H&E-stained section of a sentinel lymph node (breast cancer), from a whole-slide image, viewed at about 20×: the field is about 0.25 mm across.
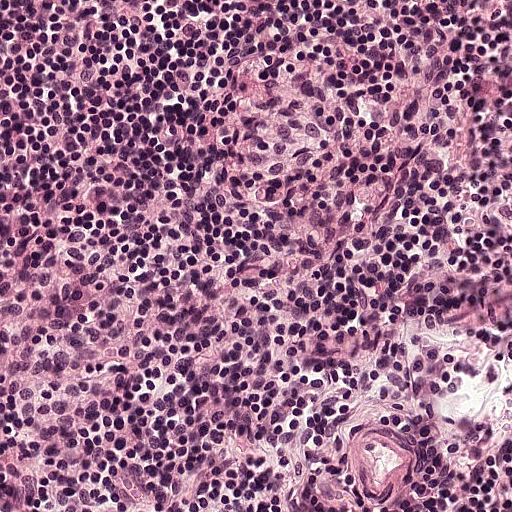
Question: Does this lymph node field contain metastatic tumour?
Answer: No: no metastatic tumour is outlined anywhere in this field.